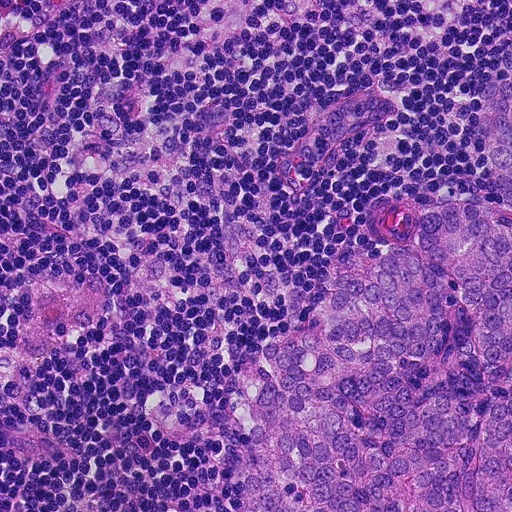
This is a crop of a whole-slide image: an H&E-stained breast-cancer sentinel lymph node section at roughly 20× magnification (the crop spans about 0.23 mm).
Tumour region outline (a closed clockwise path, crop pixels): (511, 74), (511, 511), (246, 511), (204, 441), (167, 432), (148, 400), (176, 374), (212, 390), (249, 379), (261, 343), (320, 300), (332, 265), (360, 240), (398, 233), (416, 200), (500, 206), (474, 90).
About 30% of this field is tumour.